Image:
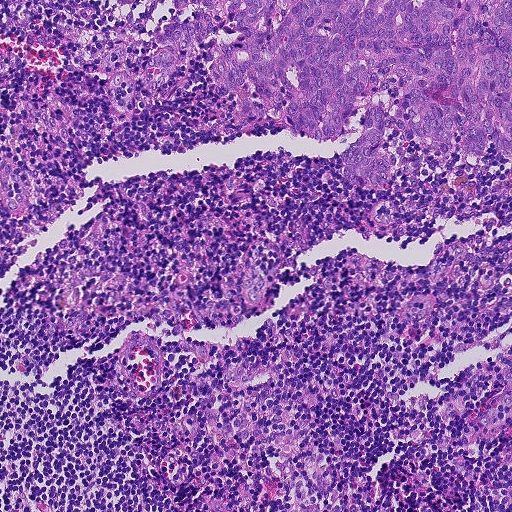
Lymph node section stained with H&E, from a whole-slide image of a breast-cancer sentinel node. Magnification about 10×, about 0.46 mm across the frame.
Question:
Where is the metastatic tumour in this field?
Answer:
Two metastatic tumour regions, each outlined as a closed clockwise path in crop pixels (x, y), largest first: region 1: (171, 0), (511, 0), (511, 152), (498, 158), (488, 144), (484, 160), (468, 166), (458, 151), (431, 167), (416, 157), (385, 195), (351, 188), (340, 156), (363, 120), (348, 116), (341, 141), (230, 125), (237, 98), (212, 92), (208, 35), (127, 116), (112, 108), (106, 45), (146, 59); region 2: (115, 0), (142, 0), (133, 2), (118, 8).
About 20% of the image area is annotated as tumour.